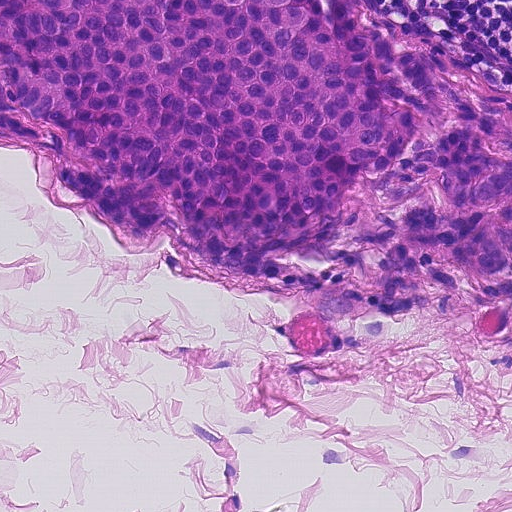
A 0.23-mm field of an H&E-stained sentinel lymph node from a breast-cancer patient (whole-slide image), shown at about 20×.
Tumour region outline (a closed clockwise path, crop pixels): (0, 0), (374, 0), (511, 93), (511, 306), (338, 312), (182, 267), (171, 228), (156, 250), (130, 254), (77, 192), (0, 142).
The annotated tumour makes up about 50% of the crop.